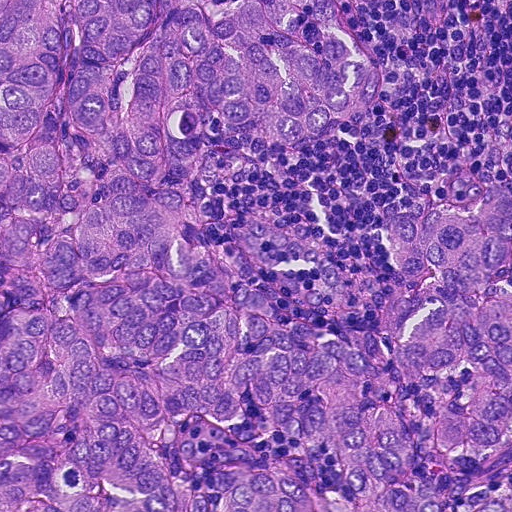
A 0.23-mm field of an H&E-stained sentinel lymph node from a breast-cancer patient (whole-slide image), shown at about 20×.
Boundaries of two metastatic tumour regions, simplified and listed clockwise, largest first: region 1: (0, 0), (376, 0), (335, 8), (362, 25), (384, 85), (372, 114), (204, 190), (228, 195), (230, 226), (252, 204), (283, 196), (344, 270), (406, 286), (385, 226), (402, 198), (433, 196), (494, 122), (511, 142), (511, 511), (0, 511); region 2: (410, 0), (443, 0), (443, 16), (433, 34), (428, 34).
Tumour covers about 85% of the frame.